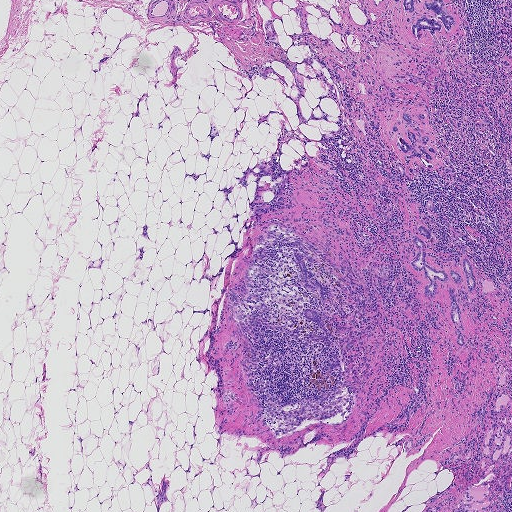
A 1.9-mm field of an H&E-stained sentinel lymph node from a breast-cancer patient (whole-slide image), shown at about 2.5×.
Boundaries of seven metastatic tumour regions, simplified and listed clockwise, largest first: region 1: (420, 223), (427, 226), (433, 238), (431, 246), (426, 252), (426, 261), (429, 264), (437, 268), (454, 268), (460, 271), (461, 248), (465, 246), (467, 250), (476, 283), (474, 292), (472, 295), (468, 294), (470, 298), (468, 301), (459, 301), (466, 343), (462, 346), (455, 343), (455, 330), (450, 318), (449, 301), (444, 287), (436, 298), (432, 299), (424, 297), (422, 288), (426, 281), (422, 271), (418, 273), (414, 271), (409, 264), (409, 260), (416, 252), (411, 245), (410, 236); region 2: (415, 102), (427, 106), (428, 125), (421, 126), (429, 131), (434, 143), (431, 144), (453, 167), (455, 173), (431, 169), (414, 157), (409, 162), (414, 172), (409, 173), (404, 165), (404, 154), (396, 145), (396, 133), (393, 133), (391, 127), (401, 119), (404, 109); region 3: (292, 252), (313, 257), (313, 262), (305, 261), (304, 265), (321, 284), (325, 284), (332, 289), (330, 298), (323, 303), (321, 311), (327, 328), (333, 339), (336, 351), (347, 342), (351, 341), (355, 342), (355, 346), (349, 351), (344, 359), (343, 372), (339, 373), (325, 364), (332, 358), (326, 347), (307, 336), (308, 332), (325, 335), (324, 331), (309, 321), (304, 314), (303, 310), (316, 307), (318, 303), (316, 291), (304, 287), (294, 278), (298, 263); region 4: (402, 0), (442, 0), (444, 7), (454, 18), (455, 24), (449, 31), (446, 30), (442, 25), (440, 31), (432, 34), (428, 30), (422, 31), (419, 40), (405, 28), (406, 19), (410, 14), (404, 11); region 5: (448, 490), (451, 491), (452, 494), (454, 494), (457, 499), (459, 498), (464, 491), (466, 491), (475, 498), (486, 501), (493, 506), (503, 510), (504, 511), (420, 511), (427, 506), (428, 504), (425, 504), (426, 501), (430, 497), (439, 492); region 6: (347, 0), (360, 0), (363, 5), (364, 8), (366, 10), (368, 16), (370, 21), (370, 24), (368, 24), (366, 21), (366, 16), (360, 9), (356, 4), (350, 2); region 7: (261, 71), (272, 71), (275, 73), (268, 77), (264, 77), (260, 76), (258, 73).
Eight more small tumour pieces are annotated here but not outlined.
About 5% of the image area is annotated as tumour.